A 0.93-mm field of an H&E-stained sentinel lymph node from a breast-cancer patient (whole-slide image), shown at about 5×.
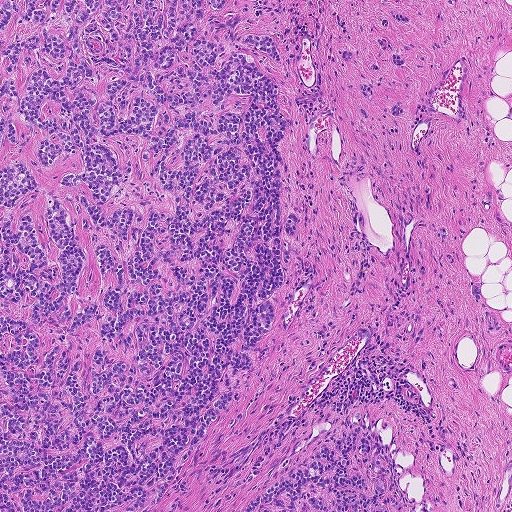
Metastatic tumour is annotated in this field.
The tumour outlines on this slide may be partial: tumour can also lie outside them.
Boundaries of five metastatic tumour regions, simplified and listed clockwise, largest first: region 1: (0, 0), (227, 0), (225, 11), (206, 11), (202, 37), (262, 34), (284, 62), (253, 51), (282, 86), (288, 121), (280, 224), (293, 210), (300, 216), (287, 239), (285, 287), (269, 299), (274, 324), (251, 353), (238, 400), (158, 511), (0, 511); region 2: (369, 410), (396, 463), (403, 511), (234, 511), (306, 458), (353, 413); region 3: (362, 84), (367, 85), (372, 89), (372, 100), (369, 100), (365, 97), (359, 87); region 4: (473, 283), (478, 286), (480, 291), (480, 297), (478, 302), (471, 292); region 5: (395, 11), (406, 16), (409, 20), (404, 22), (399, 20), (394, 18), (389, 14).
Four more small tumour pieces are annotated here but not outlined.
The annotated tumour makes up about 55% of the crop.